Lymph node section stained with H&E, from a whole-slide image of a breast-cancer sentinel node. Magnification about 2.5×, about 1.9 mm across the frame.
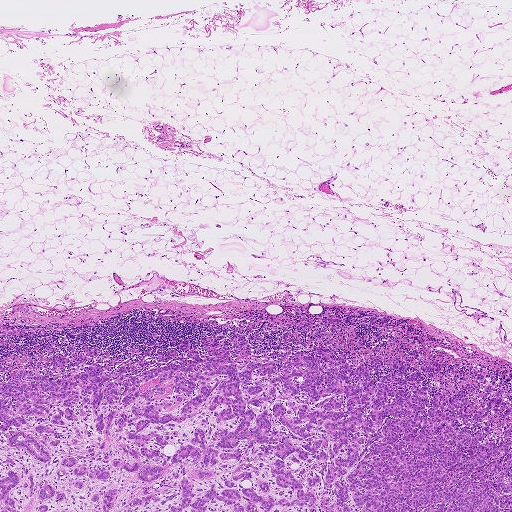
Boundaries of three metastatic tumour regions, simplified and listed clockwise, largest first: region 1: (317, 331), (337, 359), (381, 359), (376, 385), (415, 349), (420, 369), (460, 364), (459, 389), (480, 372), (483, 399), (511, 395), (511, 511), (0, 511), (0, 375), (24, 369), (148, 349), (146, 369), (226, 334), (233, 356), (236, 333), (242, 371), (314, 358); region 2: (47, 342), (51, 343), (52, 347), (57, 348), (55, 352), (62, 355), (66, 353), (68, 344), (72, 344), (77, 352), (85, 354), (81, 346), (85, 344), (101, 349), (96, 356), (71, 367), (69, 364), (61, 365), (55, 369), (49, 365), (49, 354), (43, 349); region 3: (17, 304), (33, 306), (37, 307), (38, 311), (43, 315), (32, 312), (29, 313), (13, 311), (12, 307).
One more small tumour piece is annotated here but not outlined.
About 30% of the image area is annotated as tumour.